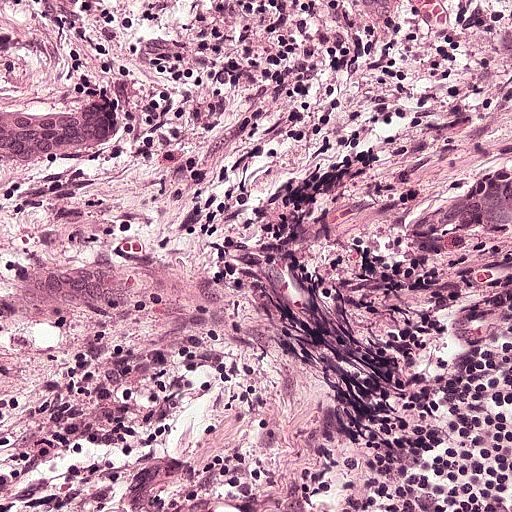
Lymph node section stained with H&E, from a whole-slide image of a breast-cancer sentinel node. Magnification about 20×, about 0.25 mm across the frame.
Outlines of two tumour regions, largest first (closed clockwise paths, crop pixels): region 1: (0, 0), (261, 0), (214, 111), (114, 190), (58, 266), (46, 306), (56, 334), (1, 384); region 2: (511, 182), (511, 243), (462, 242), (442, 234), (443, 226), (448, 222), (464, 212), (465, 209), (476, 206).
About 20% of the image area is annotated as tumour.